Lymph node section stained with H&E, from a whole-slide image of a breast-cancer sentinel node. Magnification about 5×, about 1 mm across the frame.
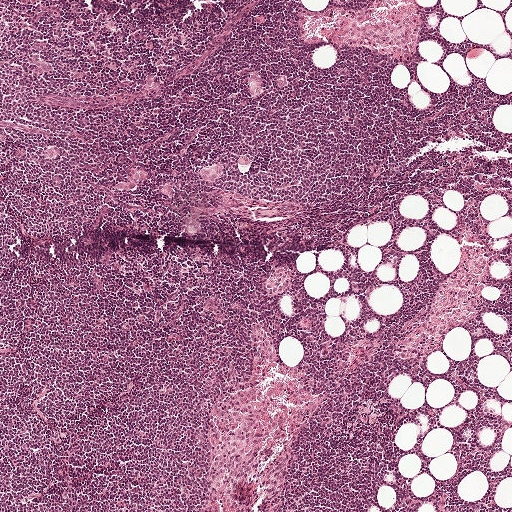
Outlines of five tumour regions, largest first (closed clockwise paths, crop pixels): region 1: (214, 162), (222, 168), (222, 176), (220, 178), (215, 178), (212, 182), (201, 178), (199, 172), (201, 167); region 2: (140, 168), (144, 169), (147, 172), (147, 175), (140, 182), (134, 182), (136, 184), (135, 188), (127, 190), (118, 188), (115, 186), (116, 183), (121, 181), (133, 182), (132, 181), (132, 178), (133, 171); region 3: (250, 72), (256, 72), (262, 78), (260, 84), (261, 90), (256, 96), (250, 95), (246, 85), (247, 78); region 4: (56, 145), (60, 147), (61, 150), (58, 157), (53, 159), (45, 158), (43, 156), (43, 152), (46, 147); region 5: (164, 183), (173, 186), (174, 193), (174, 197), (167, 197), (164, 195), (163, 192), (158, 190), (159, 185).
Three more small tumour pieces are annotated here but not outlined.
The annotated tumour makes up under 5% of the crop.